Image:
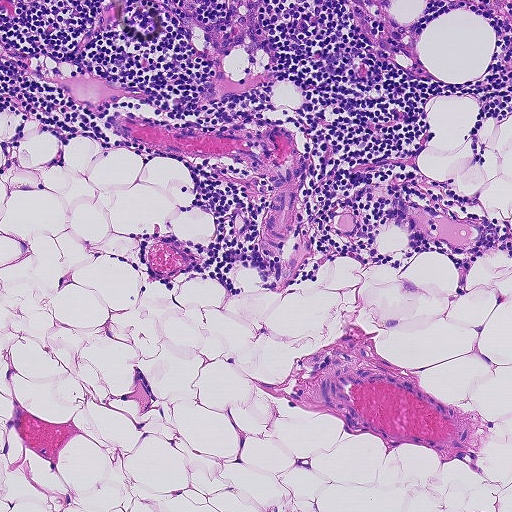
H&E-stained section of a sentinel lymph node (breast cancer), from a whole-slide image, viewed at about 10×: the field is about 0.46 mm across.
Question:
Is any metastatic breast cancer visible in this crop?
Answer:
No: no metastatic tumour is outlined anywhere in this field.